A 2.0-mm field of an H&E-stained sentinel lymph node from a breast-cancer patient (whole-slide image), shown at about 2.5×.
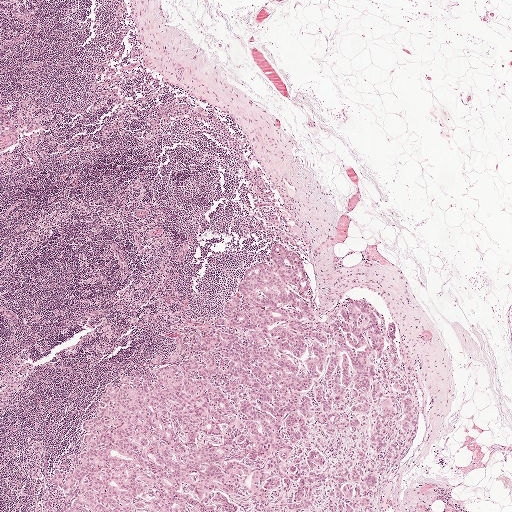
Question: Show where the tumour is in this image.
Answer: One metastatic tumour region; its boundary, reduced to 22 corners and listed clockwise: (273, 246), (295, 251), (320, 323), (358, 300), (386, 332), (395, 325), (417, 420), (379, 482), (379, 511), (60, 511), (68, 495), (48, 482), (76, 456), (105, 388), (127, 374), (156, 383), (147, 370), (168, 366), (150, 359), (211, 330), (242, 272), (270, 264).
Tumour covers about 25% of the frame.